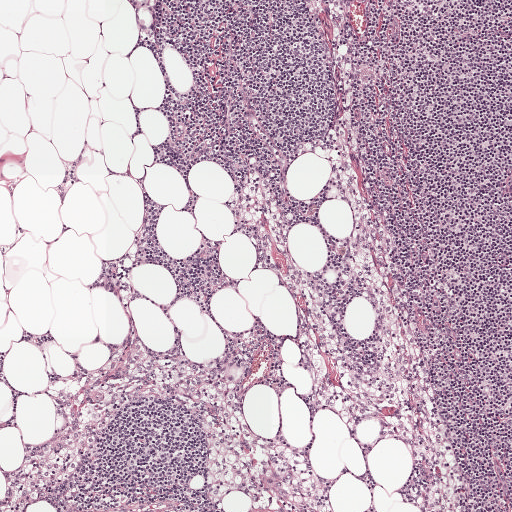
Lymph node section stained with H&E, from a whole-slide image of a breast-cancer sentinel node. Magnification about 5×, about 1 mm across the frame.